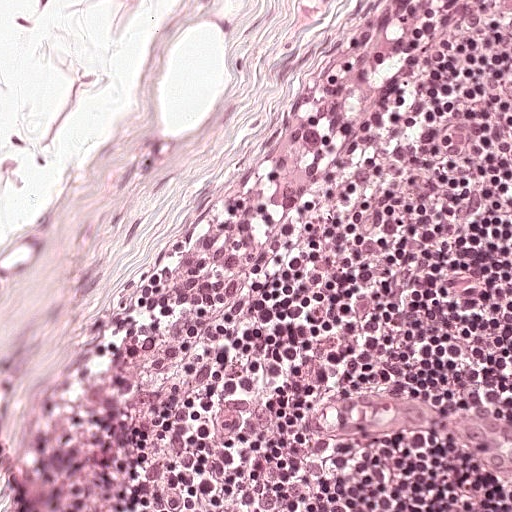
Lymph node section stained with H&E, from a whole-slide image of a breast-cancer sentinel node. Magnification about 20×, about 0.25 mm across the frame.